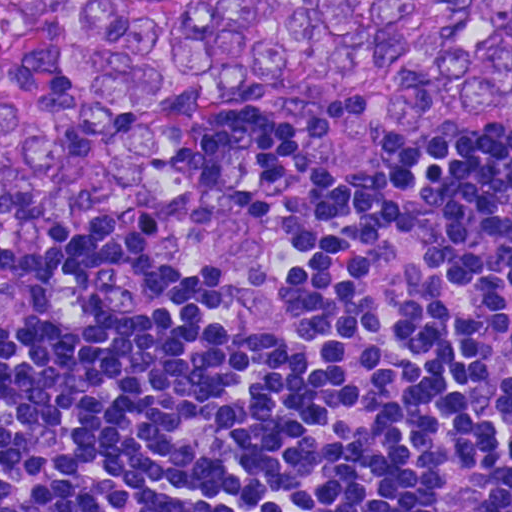
H&E-stained section of a sentinel lymph node (breast cancer), from a whole-slide image, viewed at about 40×: the field is about 0.12 mm across.
Tumour region outline (a closed clockwise path, crop pixels): (0, 0), (511, 0), (511, 127), (432, 125), (388, 166), (212, 96), (180, 146), (212, 197), (267, 219), (244, 252), (184, 252), (128, 222), (5, 215).
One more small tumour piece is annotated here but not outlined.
Tumour covers about 35% of the frame.